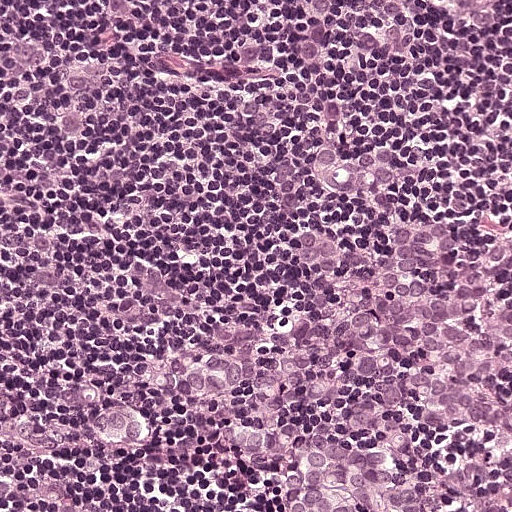
A 0.25-mm field of an H&E-stained sentinel lymph node from a breast-cancer patient (whole-slide image), shown at about 20×.
The outlined metastatic tumour's edge, as a closed clockwise path of 9 points: (508, 170), (511, 511), (228, 511), (210, 422), (180, 368), (190, 320), (258, 252), (331, 204), (456, 194).
Tumour covers about 35% of the frame.